This is a crop of a whole-slide image: an H&E-stained breast-cancer sentinel lymph node section at roughly 5× magnification (the crop spans about 1 mm).
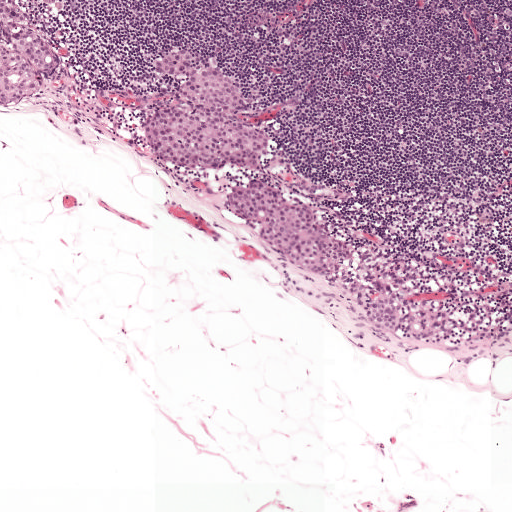
Four metastatic tumour regions, each outlined as a closed clockwise path in crop pixels (x, y), largest first: region 1: (175, 40), (201, 48), (239, 85), (265, 129), (268, 142), (261, 166), (238, 176), (173, 167), (152, 152), (144, 116), (154, 107), (177, 103), (181, 76), (156, 75), (150, 64), (153, 52), (162, 43); region 2: (262, 179), (287, 188), (320, 211), (351, 239), (356, 251), (350, 262), (330, 278), (318, 277), (272, 254), (225, 208), (224, 195), (234, 186); region 3: (0, 0), (16, 0), (27, 24), (49, 38), (56, 48), (59, 60), (56, 72), (44, 76), (41, 88), (34, 99), (9, 105), (0, 105), (0, 48), (12, 47), (0, 28); region 4: (376, 296), (388, 296), (399, 300), (404, 311), (402, 325), (393, 334), (380, 336), (369, 331), (364, 318), (367, 305).
About 10% of this field is tumour.